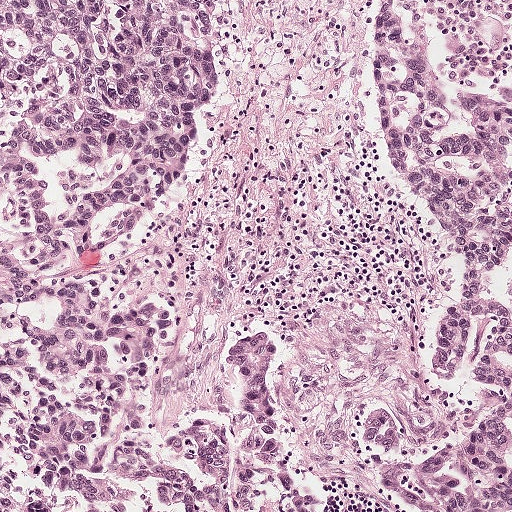
This is a crop of a whole-slide image: an H&E-stained breast-cancer sentinel lymph node section at roughly 10× magnification (the crop spans about 0.5 mm).
This field holds annotated metastatic tumour.
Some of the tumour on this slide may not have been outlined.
Tumour region outline (a closed clockwise path, crop pixels): (0, 0), (208, 0), (208, 98), (172, 222), (111, 273), (1, 304).
The annotated tumour makes up about 20% of the crop.